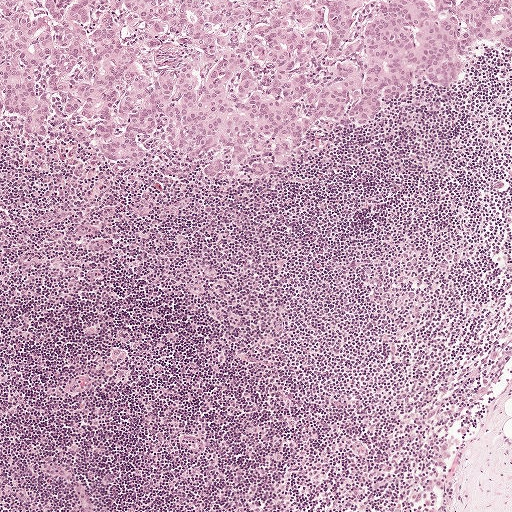
Lymph node section stained with H&E, from a whole-slide image of a breast-cancer sentinel node. Magnification about 5×, about 1 mm across the frame.
One metastatic tumour region; its boundary, reduced to 21 corners and listed clockwise: (0, 0), (511, 0), (511, 53), (474, 43), (455, 87), (413, 89), (358, 131), (318, 120), (292, 166), (264, 179), (252, 176), (252, 159), (233, 182), (202, 176), (218, 154), (111, 164), (75, 118), (54, 140), (29, 143), (18, 124), (2, 138).
Tumour covers about 25% of the frame.